Question: 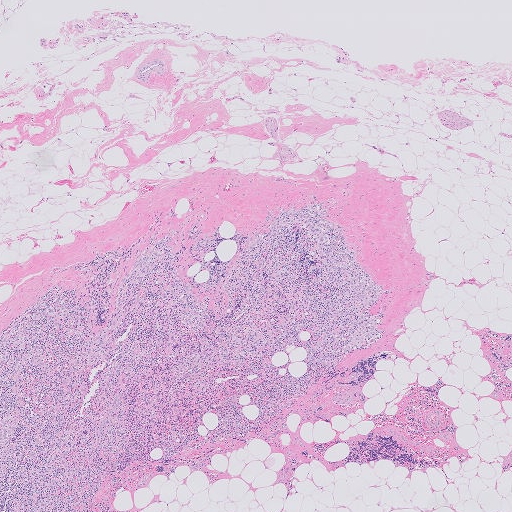
Which magnification is this H&E lymph node field most likely shown at?

Choices:
 (A) about 10×
 (B) about 5×
 (C) about 20×
 (D) about 40×
 (E) about 2.5×

Answer: (E) about 2.5×
A 2.0-mm field of an H&E-stained sentinel lymph node from a breast-cancer patient (whole-slide image), shown at about 2.5×.